A 0.25-mm field of an H&E-stained sentinel lymph node from a breast-cancer patient (whole-slide image), shown at about 20×.
Image:
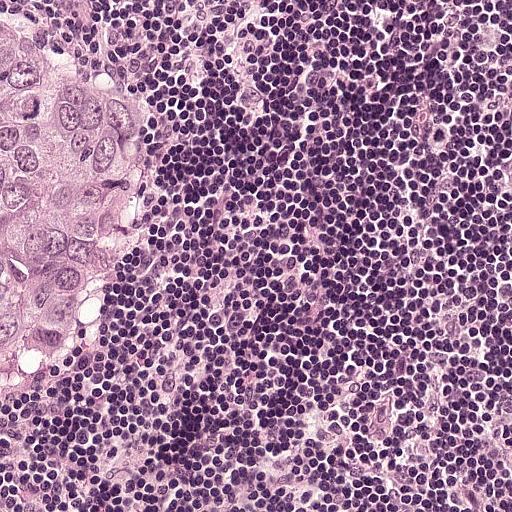
Question:
Outline the metastatic carcinoma in this image, as closed paths of (x, y) pixel coordinates.
Answer:
The outlined metastatic tumour's edge, as a closed clockwise path of 7 points: (0, 28), (104, 82), (138, 116), (138, 216), (88, 339), (52, 365), (2, 383).
About 15% of the image area is annotated as tumour.